This is a crop of a whole-slide image: an H&E-stained breast-cancer sentinel lymph node section at roughly 5× magnification (the crop spans about 0.93 mm).
Image:
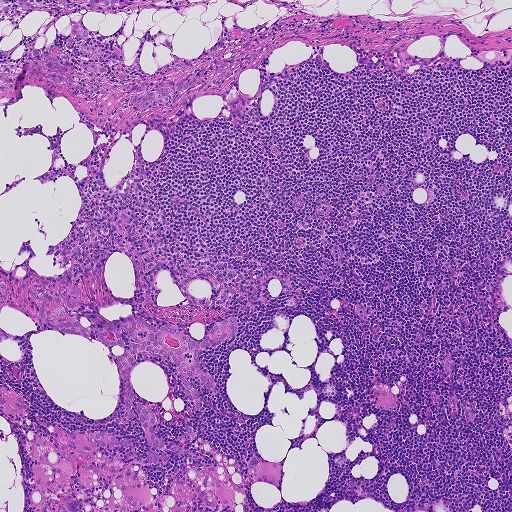
Question:
Is any metastatic breast cancer visible in this crop?
Answer:
Yes.
Outlines of three tumour regions, largest first (closed clockwise paths, crop pixels): region 1: (16, 0), (199, 3), (84, 14), (85, 27), (108, 36), (122, 48), (123, 63), (131, 63), (137, 56), (141, 69), (149, 74), (173, 59), (163, 39), (167, 37), (178, 57), (187, 58), (212, 47), (223, 26), (282, 29), (270, 41), (294, 35), (222, 87), (191, 92), (146, 110), (126, 105), (128, 82), (76, 88), (31, 78), (3, 90), (0, 68), (12, 65), (29, 49), (49, 44), (59, 33), (70, 34), (85, 9), (57, 15), (21, 10); region 2: (68, 287), (80, 289), (78, 304), (69, 314), (91, 328), (133, 314), (155, 327), (172, 322), (197, 340), (234, 316), (234, 339), (201, 356), (218, 394), (189, 376), (205, 415), (168, 364), (143, 361), (134, 368), (130, 380), (156, 411), (153, 430), (166, 442), (167, 460), (157, 466), (146, 461), (150, 448), (134, 403), (125, 415), (120, 376), (107, 346), (58, 332), (37, 319), (26, 289), (67, 296); region 3: (92, 431), (104, 431), (117, 437), (129, 439), (135, 442), (136, 448), (103, 447), (92, 441), (89, 435).
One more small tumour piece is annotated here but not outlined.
The annotated tumour makes up about 10% of the crop.